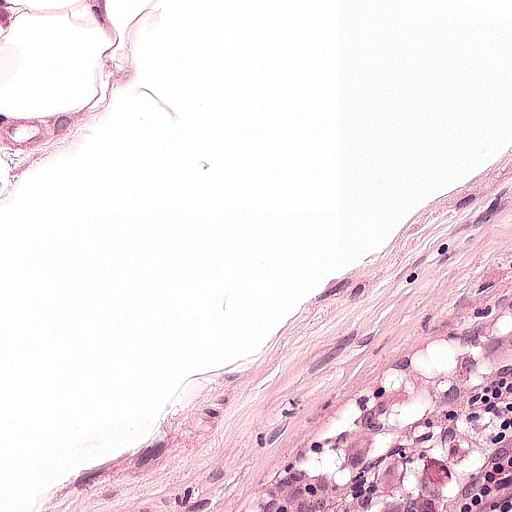
This is a crop of a whole-slide image: an H&E-stained breast-cancer sentinel lymph node section at roughly 20× magnification (the crop spans about 0.25 mm).
Question: Where is the metastatic tumour in this field? Give each region's outline as (x, y) pixel points.
Answer: Tumour region outline (a closed clockwise path, crop pixels): (446, 310), (497, 310), (511, 320), (511, 511), (178, 511), (247, 442), (416, 320).
The annotated tumour makes up about 15% of the crop.